This is a crop of a whole-slide image: an H&E-stained breast-cancer sentinel lymph node section at roughly 10× magnification (the crop spans about 0.51 mm).
Question: 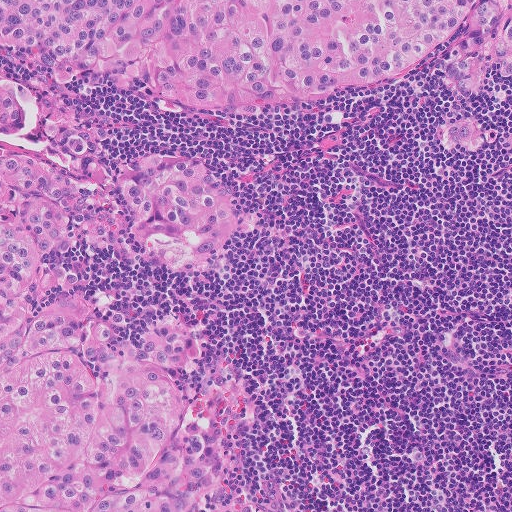
What fraction of the image area is metastatic tumour?

Choices:
 (A) none: no tumour is outlined
 (B) about 10% to 20%
 (C) about 50% or more
 (D) about 25% to 45%
 (E) about 5% or less

Answer: (C) about 50% or more
About 60% of the field is tumour.
Tumour region outline (a closed clockwise path, crop pixels): (0, 0), (511, 0), (511, 166), (440, 132), (422, 78), (375, 105), (314, 119), (202, 118), (94, 93), (73, 130), (129, 122), (228, 183), (258, 232), (227, 276), (114, 278), (175, 292), (223, 328), (254, 373), (264, 430), (300, 475), (310, 511), (0, 511).